Image:
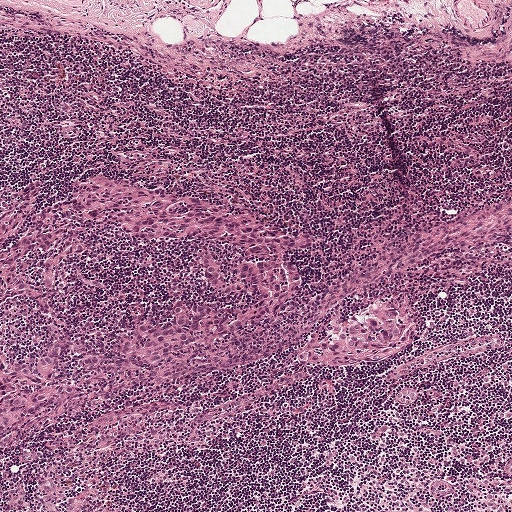
This is a crop of a whole-slide image: an H&E-stained breast-cancer sentinel lymph node section at roughly 5× magnification (the crop spans about 1 mm).
Question:
Is there metastatic carcinoma in this field?
Answer:
Yes.
Two metastatic tumour regions, each outlined as a closed clockwise path in crop pixels (x, y), largest first: region 1: (93, 162), (229, 204), (307, 234), (308, 244), (292, 244), (299, 291), (258, 323), (0, 429), (0, 211), (15, 188), (34, 182), (36, 208), (56, 203), (72, 174); region 2: (388, 292), (402, 294), (414, 339), (390, 359), (376, 362), (308, 366), (291, 362), (290, 349), (295, 340), (327, 316), (365, 309), (368, 301).
About 20% of this field is tumour.